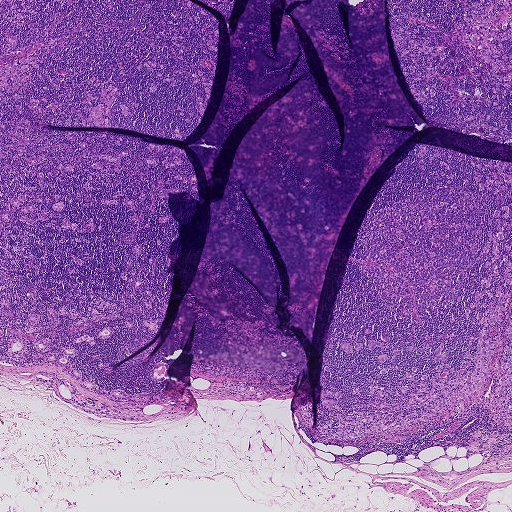
A 1.9-mm field of an H&E-stained sentinel lymph node from a breast-cancer patient (whole-slide image), shown at about 2.5×.
Metastatic tumour is annotated in this field.
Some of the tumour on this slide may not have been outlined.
Boundaries of three metastatic tumour regions, simplified and listed clockwise, largest first: region 1: (0, 0), (219, 20), (184, 138), (52, 126), (197, 172), (114, 367), (155, 341), (159, 336), (190, 387), (193, 356), (300, 375), (319, 402), (325, 347), (414, 341), (353, 245), (443, 180), (419, 142), (511, 161), (511, 432), (324, 440), (290, 411), (289, 390), (241, 399), (154, 382), (165, 362), (150, 357), (148, 353), (154, 344), (116, 368), (111, 368), (132, 313), (71, 364), (163, 402), (87, 412), (3, 361); region 2: (387, 0), (511, 0), (511, 146), (432, 126), (400, 69); region 3: (198, 0), (235, 0), (230, 18), (225, 18).
The annotated tumour makes up about 50% of the crop.